This is a crop of a whole-slide image: an H&E-stained breast-cancer sentinel lymph node section at roughly 10× magnification (the crop spans about 0.5 mm).
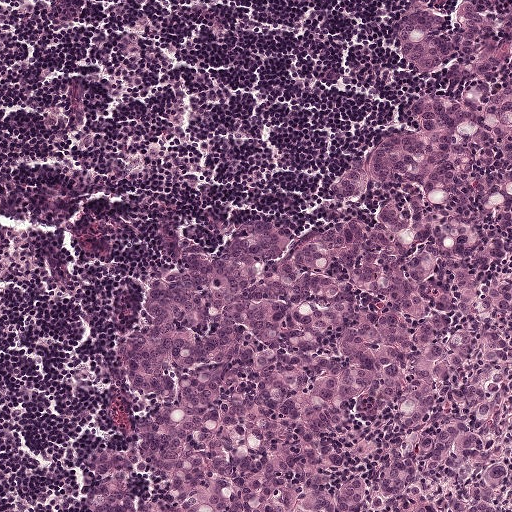
Tumour region outline (a closed clockwise path, crop pixels): (416, 0), (511, 0), (511, 511), (76, 511), (90, 496), (85, 453), (120, 416), (116, 348), (149, 274), (238, 224), (321, 204), (375, 136), (402, 122), (396, 48).
About 55% of the image area is annotated as tumour.